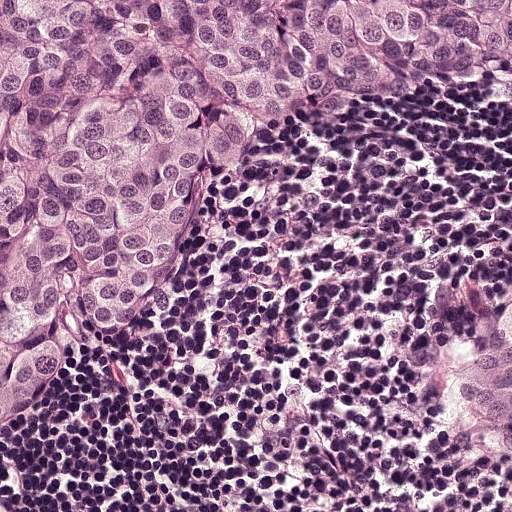
A 0.25-mm field of an H&E-stained sentinel lymph node from a breast-cancer patient (whole-slide image), shown at about 20×.
Two metastatic tumour regions, each outlined as a closed clockwise path in crop pixels (x, y), largest first: region 1: (0, 0), (511, 0), (511, 100), (352, 73), (252, 110), (234, 242), (140, 310), (82, 410), (1, 442); region 2: (511, 295), (511, 457), (464, 437), (444, 406), (444, 379), (456, 338), (484, 325).
About 45% of the image area is annotated as tumour.